Image:
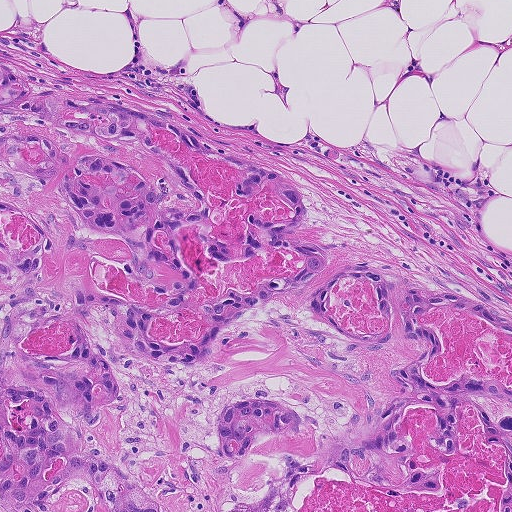
H&E-stained section of a sentinel lymph node (breast cancer), from a whole-slide image, viewed at about 10×: the field is about 0.46 mm across.
Question:
Which parts of this field are metastatic tumour? Answer with the outline of each region, in pixels.
Answer:
Tumour region outline (a closed clockwise path, crop pixels): (0, 55), (22, 65), (34, 91), (154, 113), (293, 177), (305, 225), (374, 250), (430, 292), (511, 320), (511, 511), (0, 511).
The annotated tumour makes up about 65% of the crop.